Question: 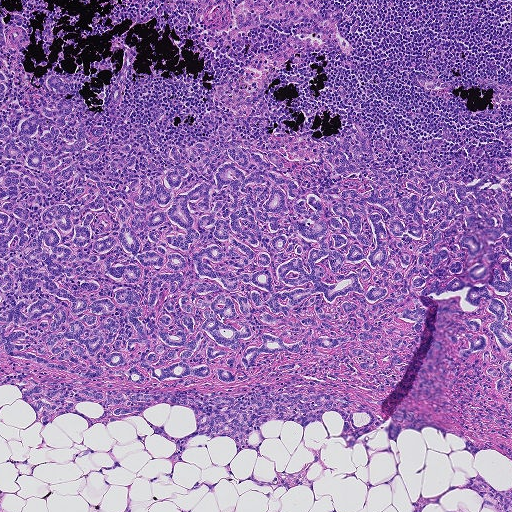
Lymph node section stained with H&E, from a whole-slide image of a breast-cancer sentinel node. Magnification about 5×, about 0.93 mm across the frame.
Estimate the proportion of this field that is metastatic tumour.

Choices:
 (A) about 10% to 20%
 (B) none: no tumour is outlined
 (C) about 5% or less
 (D) about 25% to 45%
 (E) about 50% or more

Answer: (E) about 50% or more
About 55% of the field is tumour.
Boundaries of three metastatic tumour regions, simplified and listed clockwise, largest first: region 1: (136, 51), (86, 148), (100, 172), (118, 139), (139, 171), (233, 116), (320, 194), (356, 132), (403, 184), (434, 138), (436, 164), (510, 182), (511, 462), (388, 437), (470, 287), (420, 296), (385, 421), (351, 448), (328, 411), (267, 423), (260, 458), (199, 435), (174, 462), (145, 423), (186, 437), (192, 410), (44, 426), (0, 387), (0, 120), (54, 100), (48, 76), (95, 114); region 2: (479, 474), (488, 484), (498, 490), (504, 490), (511, 485), (511, 511), (496, 511), (494, 509), (483, 505), (482, 498), (478, 493), (461, 486); region 3: (0, 69), (7, 77), (9, 85), (9, 90), (0, 96).